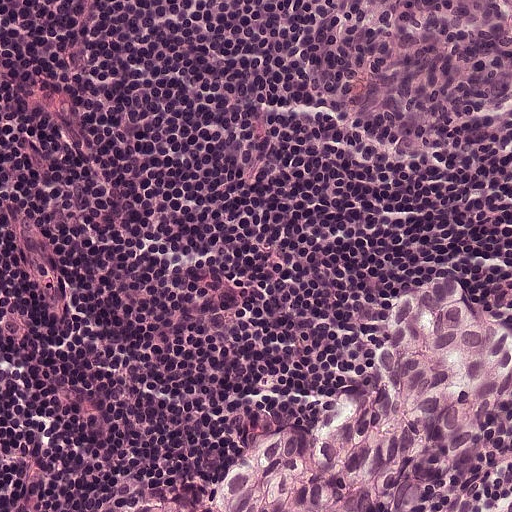
Lymph node section stained with H&E, from a whole-slide image of a breast-cancer sentinel node. Magnification about 20×, about 0.25 mm across the frame.
Tumour region outline (a closed clockwise path, crop pixels): (460, 263), (511, 297), (511, 406), (464, 462), (398, 511), (115, 511), (225, 478), (267, 427), (370, 368), (376, 313), (426, 264).
The annotated tumour makes up about 15% of the crop.